H&E-stained section of a sentinel lymph node (breast cancer), from a whole-slide image, viewed at about 5×: the field is about 1 mm across.
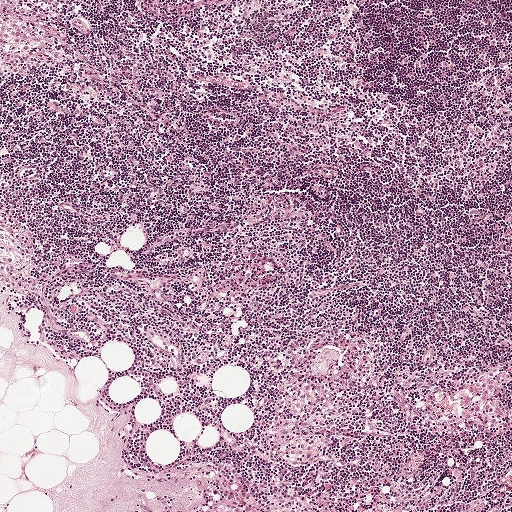
Question: Is there metastatic carcinoma in this field?
Answer: No, this field holds no outlined metastasis.